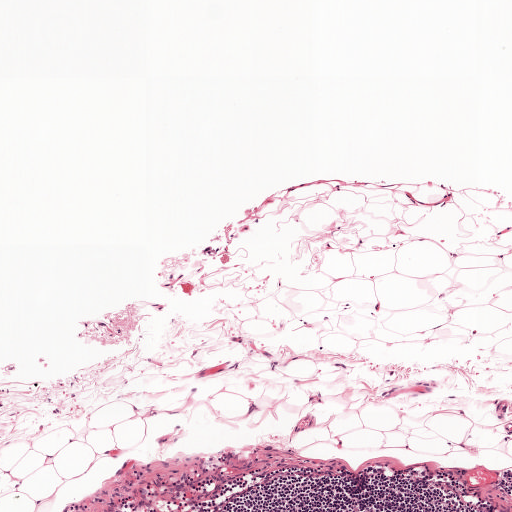
Lymph node section stained with H&E, from a whole-slide image of a breast-cancer sentinel node. Magnification about 5×, about 1 mm across the frame.
Tumour region outline (a closed clockwise path, crop pixels): (210, 246), (213, 246), (214, 249), (219, 248), (219, 251), (216, 254), (214, 254), (211, 253), (210, 255), (206, 254), (203, 255), (202, 251), (206, 248).
The annotated tumour makes up under 5% of the crop.